This is a crop of a whole-slide image: an H&E-stained breast-cancer sentinel lymph node section at roughly 40× magnification (the crop spans about 0.12 mm).
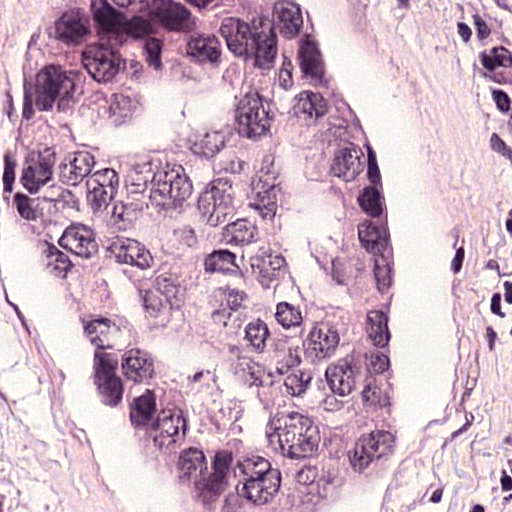
Metastatic tumour is annotated in this field.
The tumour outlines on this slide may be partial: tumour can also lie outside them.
Metastatic tumour outline, simplified to 15 points and listed clockwise in crop pixels (x, y): (274, 0), (356, 121), (397, 235), (405, 407), (374, 471), (342, 498), (260, 506), (183, 489), (147, 462), (110, 407), (79, 298), (38, 262), (2, 194), (2, 116), (65, 3).
About 60% of the image area is annotated as tumour.